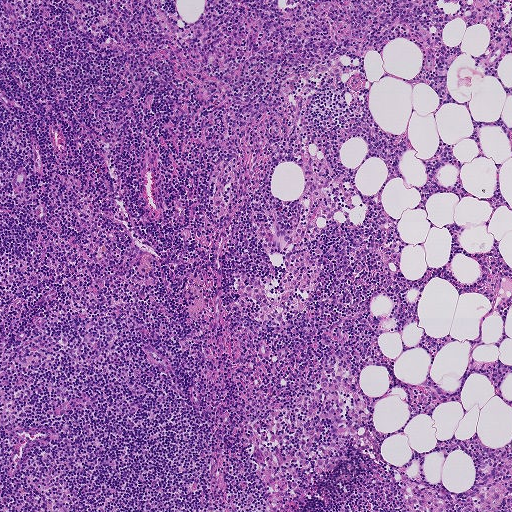
This is a crop of a whole-slide image: an H&E-stained breast-cancer sentinel lymph node section at roughly 5× magnification (the crop spans about 0.93 mm).
Question: Is any metastatic breast cancer visible in this crop?
Answer: No, this field holds no outlined metastasis.